Lymph node section stained with H&E, from a whole-slide image of a breast-cancer sentinel node. Magnification about 2.5×, about 2.0 mm across the frame.
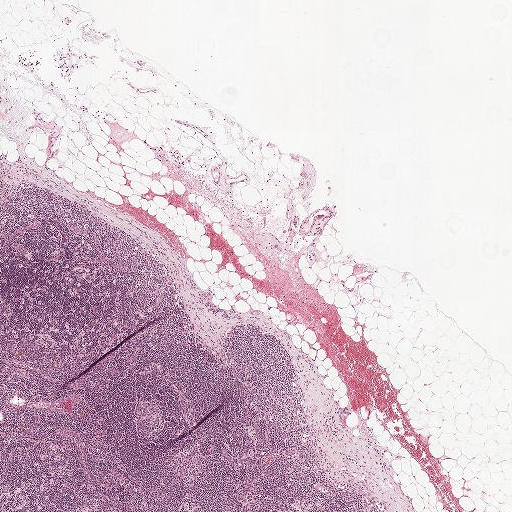
Question: Is there metastatic carcinoma in this field?
Answer: No, this field holds no outlined metastasis.